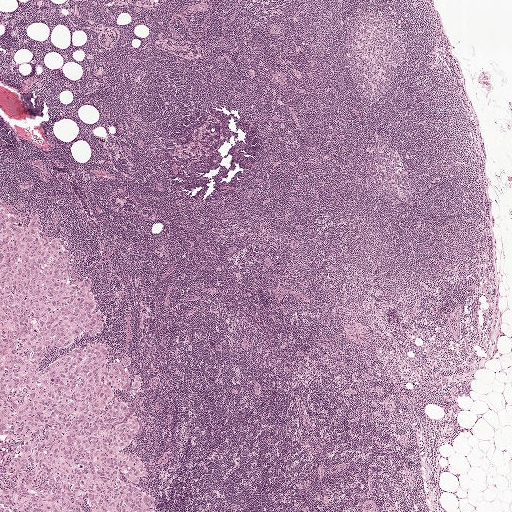
H&E-stained section of a sentinel lymph node (breast cancer), from a whole-slide image, viewed at about 2.5×: the field is about 2.0 mm across.
One metastatic tumour region; its boundary, reduced to 22 corners and listed clockwise: (0, 203), (26, 227), (37, 214), (42, 236), (64, 243), (70, 277), (92, 285), (102, 329), (49, 348), (40, 370), (95, 342), (108, 348), (106, 369), (128, 359), (139, 391), (112, 399), (138, 426), (121, 451), (144, 464), (133, 487), (153, 511), (0, 511).
The annotated tumour makes up about 10% of the crop.